H&E-stained section of a sentinel lymph node (breast cancer), from a whole-slide image, viewed at about 10×: the field is about 0.46 mm across.
Image:
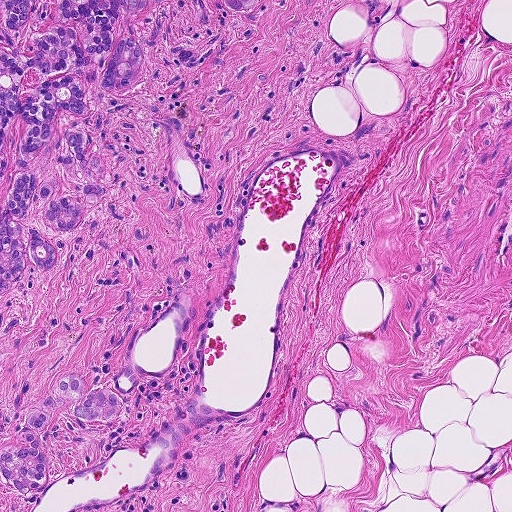
Question:
Is there metastatic carcinoma in this field?
Answer:
Yes.
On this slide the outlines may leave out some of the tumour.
Outlines of three tumour regions, largest first (closed clockwise paths, crop pixels): region 1: (0, 0), (168, 0), (133, 21), (146, 47), (140, 82), (128, 96), (94, 95), (89, 134), (106, 168), (108, 199), (84, 227), (69, 237), (56, 234), (61, 252), (52, 268), (30, 268), (5, 297); region 2: (74, 370), (84, 374), (92, 389), (102, 386), (113, 390), (125, 405), (122, 416), (102, 423), (69, 418), (64, 411), (42, 437), (43, 453), (49, 462), (48, 482), (36, 492), (5, 480), (0, 476), (0, 449), (19, 443), (16, 432), (26, 420), (29, 409), (41, 407), (63, 374); region 3: (220, 0), (262, 0), (249, 12), (235, 12), (222, 8).
The annotated tumour makes up about 15% of the crop.